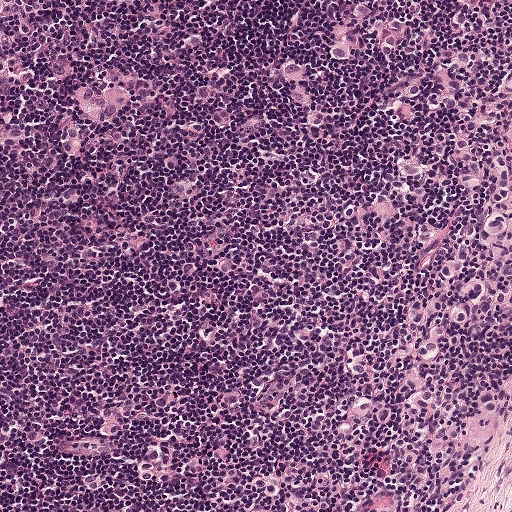
A 0.5-mm field of an H&E-stained sentinel lymph node from a breast-cancer patient (whole-slide image), shown at about 10×.
Question: Does this lymph node field contain metastatic tumour?
Answer: Yes.
Outlines of three tumour regions, largest first (closed clockwise paths, crop pixels): region 1: (328, 357), (342, 357), (373, 367), (393, 407), (393, 420), (368, 460), (368, 511), (252, 511), (282, 482), (321, 470), (333, 460), (333, 394), (326, 372); region 2: (511, 168), (511, 326), (478, 335), (448, 325), (444, 321), (444, 303), (448, 294), (459, 285), (470, 259), (474, 227), (481, 212); region 3: (511, 23), (511, 99), (500, 92), (494, 83), (494, 60), (497, 46), (500, 37).
Tumour covers about 5% of the frame.